Image:
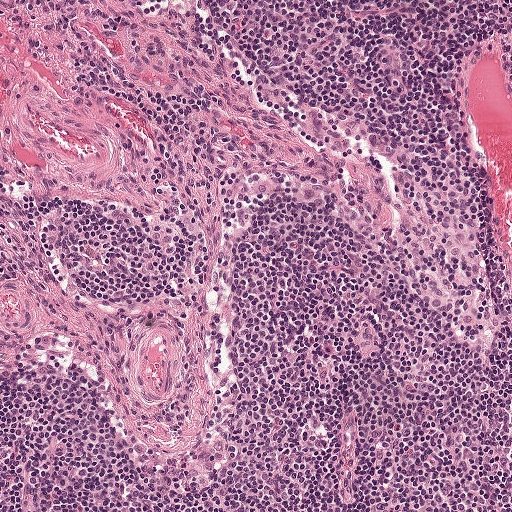
H&E-stained section of a sentinel lymph node (breast cancer), from a whole-slide image, viewed at about 10×: the field is about 0.5 mm across.
Question:
Does this lymph node field contain metastatic tumour?
Answer:
No. No metastatic tumour is outlined in this field.